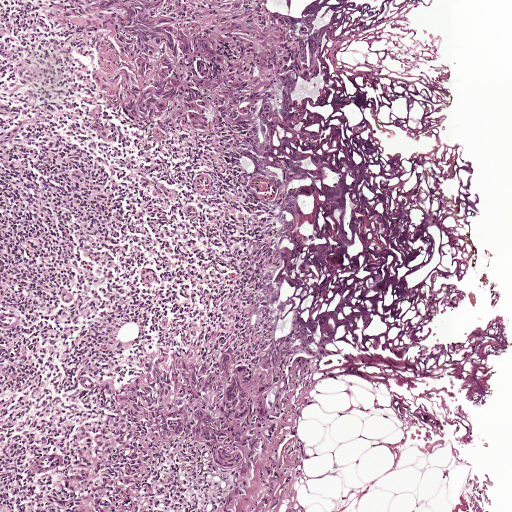
H&E-stained section of a sentinel lymph node (breast cancer), from a whole-slide image, viewed at about 5×: the field is about 1 mm across.
One metastatic tumour region; its boundary, reduced to 17 corners and listed clockwise: (228, 339), (286, 371), (286, 401), (235, 511), (223, 511), (222, 506), (232, 474), (183, 437), (155, 455), (144, 497), (155, 511), (76, 511), (62, 491), (75, 430), (112, 415), (91, 387), (180, 342).
The annotated tumour makes up about 10% of the crop.